Question: 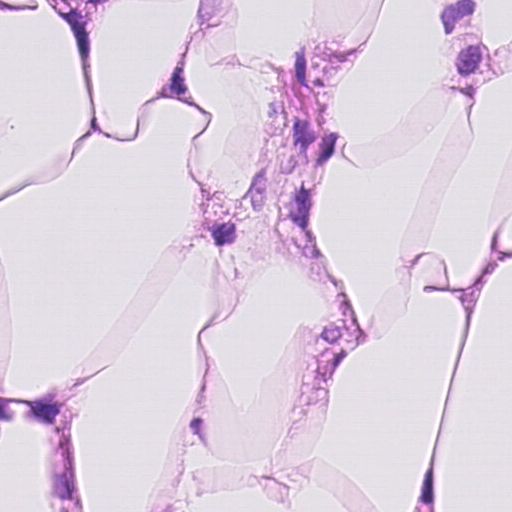
At roughly what magnification is this field shown?

Choices:
 (A) about 20×
 (B) about 10×
 (C) about 40×
 (D) about 5×
 (E) about 2.5×

Answer: (C) about 40×
Lymph node section stained with H&E, from a whole-slide image of a breast-cancer sentinel node. Magnification about 40×, about 0.12 mm across the frame.
Metastatic tumour is annotated in this field.
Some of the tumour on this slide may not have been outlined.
Outlines of two tumour regions, largest first (closed clockwise paths, crop pixels): region 1: (416, 0), (503, 7), (511, 26), (511, 70), (470, 81), (408, 55), (339, 65), (340, 147), (325, 204), (367, 324), (325, 365), (294, 418), (309, 300), (253, 274), (200, 263), (183, 197), (226, 179), (252, 123), (256, 64), (312, 40), (379, 40); region 2: (30, 369), (81, 408), (99, 466), (107, 511), (40, 511), (40, 503), (7, 444), (0, 456), (0, 372).
About 20% of the image area is annotated as tumour.